H&E-stained section of a sentinel lymph node (breast cancer), from a whole-slide image, viewed at about 5×: the field is about 1 mm across.
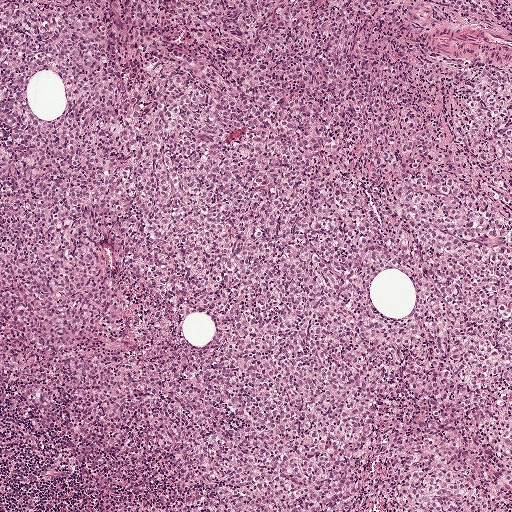
Question: Does this lymph node field contain metastatic tumour?
Answer: Yes.
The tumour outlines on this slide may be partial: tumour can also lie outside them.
Metastatic tumour covers the whole field.
Over 95% of the image area is annotated as tumour.